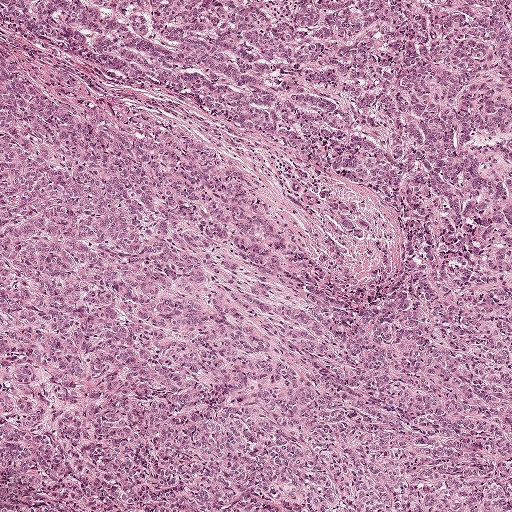
H&E-stained section of a sentinel lymph node (breast cancer), from a whole-slide image, viewed at about 5×: the field is about 1 mm across.
Metastatic tumour covers the whole field.
Tumour covers over 95% of the frame.